Image:
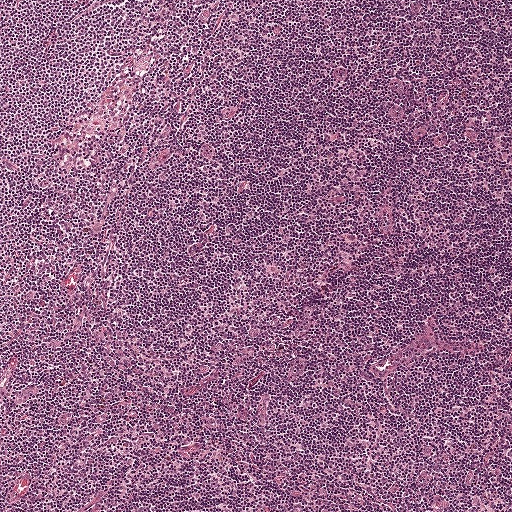
Lymph node section stained with H&E, from a whole-slide image of a breast-cancer sentinel node. Magnification about 5×, about 1 mm across the frame.
Question:
Is there metastatic carcinoma in this field?
Answer:
No: no metastatic tumour is outlined anywhere in this field.